This is a crop of a whole-slide image: an H&E-stained breast-cancer sentinel lymph node section at roughly 5× magnification (the crop spans about 1 mm).
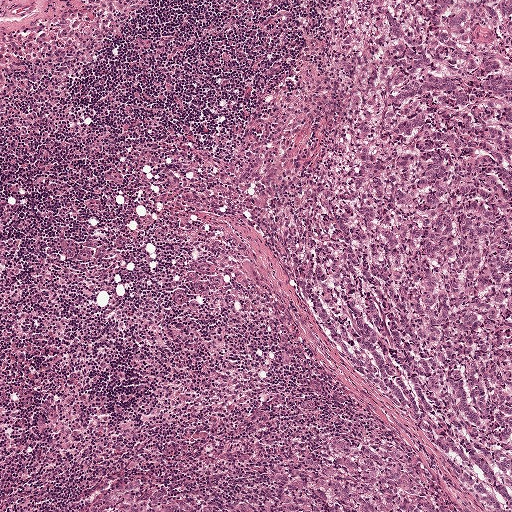
Tumour region outline (a closed clockwise path, crop pixels): (511, 0), (511, 511), (61, 511), (110, 481), (201, 470), (254, 445), (254, 328), (224, 257), (222, 206), (242, 178), (285, 158), (344, 84), (354, 5).
Tumour covers about 50% of the frame.